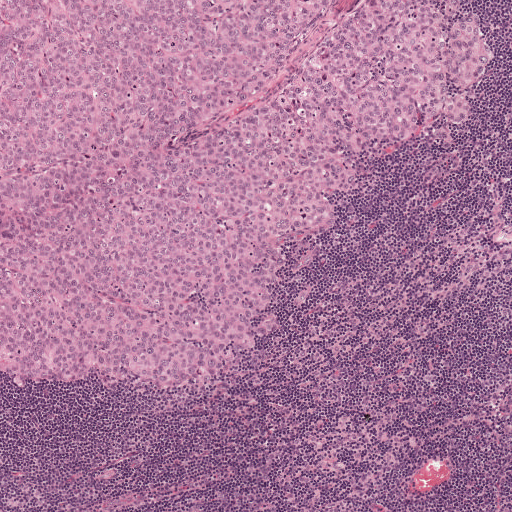
H&E-stained section of a sentinel lymph node (breast cancer), from a whole-slide image, viewed at about 5×: the field is about 1 mm across.
Question: Where is the metastatic tumour in this field?
Answer: Tumour region outline (a closed clockwise path, crop pixels): (0, 0), (461, 0), (482, 19), (495, 57), (468, 94), (475, 111), (450, 130), (453, 143), (430, 133), (442, 113), (419, 116), (402, 152), (359, 159), (361, 189), (331, 198), (339, 221), (287, 247), (279, 334), (235, 374), (173, 391), (16, 386), (0, 376).
Tumour covers about 55% of the frame.